Question: 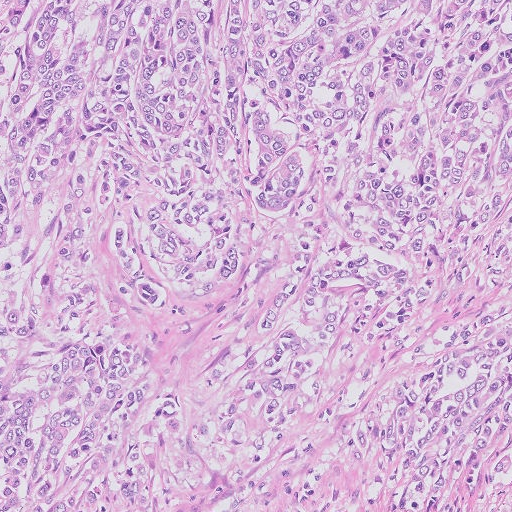
Lymph node section stained with H&E, from a whole-slide image of a breast-cancer sentinel node. Magnification about 10×, about 0.51 mm across the frame.
What fraction of the image area is metastatic tumour?

Choices:
 (A) none: no tumour is outlined
 (B) about 50% or more
 (C) about 25% to 45%
 (D) about 10% to 20%
 (E) about 5% or less

Answer: (B) about 50% or more
Over 95% of the field is tumour.
Metastatic tumour covers the whole field.